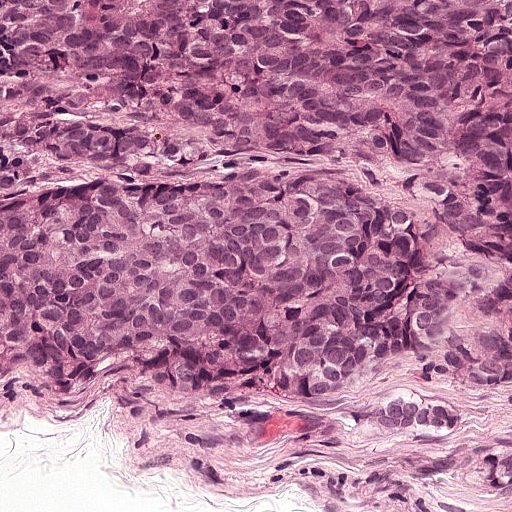
H&E-stained section of a sentinel lymph node (breast cancer), from a whole-slide image, viewed at about 20×: the field is about 0.25 mm across.
One metastatic tumour region; its boundary, reduced to 23 corners and listed clockwise: (0, 0), (511, 0), (511, 491), (475, 489), (462, 473), (468, 428), (509, 414), (509, 400), (486, 389), (472, 394), (457, 444), (398, 444), (312, 407), (182, 421), (118, 400), (112, 416), (96, 418), (0, 387), (0, 179), (200, 155), (196, 136), (57, 89), (4, 52).
About 80% of this field is tumour.